This is a crop of a whole-slide image: an H&E-stained breast-cancer sentinel lymph node section at roughly 10× magnification (the crop spans about 0.46 mm).
Image:
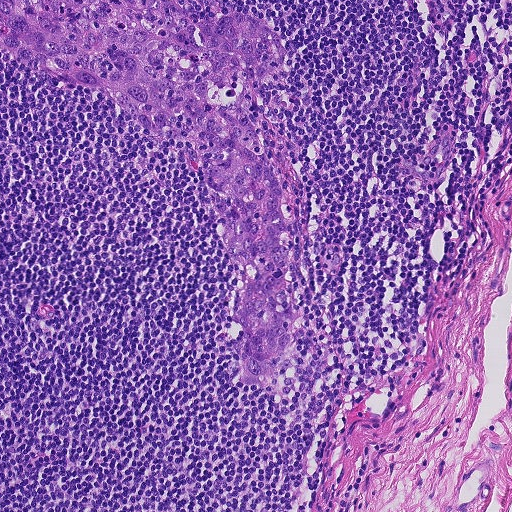
Question:
Is any metastatic breast cancer visible in this crop?
Answer:
Yes.
Tumour region outline (a closed clockwise path, crop pixels): (0, 0), (169, 0), (192, 21), (241, 10), (284, 36), (261, 104), (302, 194), (305, 243), (287, 366), (270, 384), (237, 379), (227, 344), (242, 273), (217, 231), (195, 161), (94, 90), (22, 69), (4, 53).
About 20% of the image area is annotated as tumour.